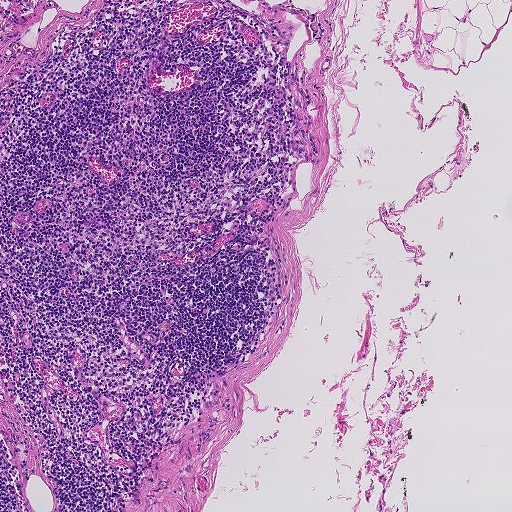
Lymph node section stained with H&E, from a whole-slide image of a breast-cancer sentinel node. Magnification about 5×, about 0.93 mm across the frame.
Question: Is any metastatic breast cancer visible in this crop?
Answer: No: no metastatic tumour is outlined anywhere in this field.